H&E-stained section of a sentinel lymph node (breast cancer), from a whole-slide image, viewed at about 10×: the field is about 0.5 mm across.
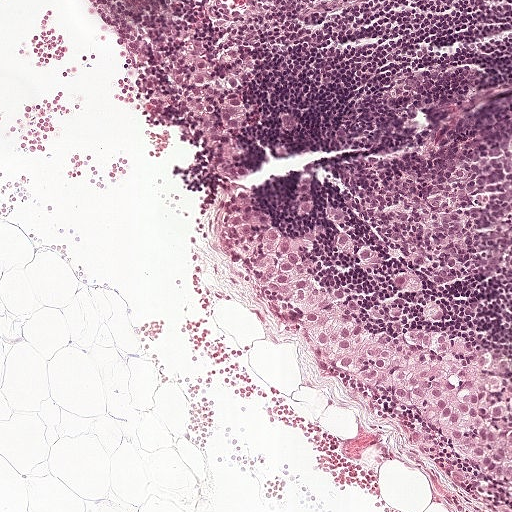
Metastatic tumour is annotated in this field.
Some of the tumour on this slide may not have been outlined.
Boundaries of two metastatic tumour regions, simplified and listed clockwise, largest first: region 1: (274, 230), (302, 234), (315, 248), (315, 265), (325, 281), (386, 328), (406, 321), (476, 348), (511, 354), (511, 498), (448, 456), (422, 419), (305, 347), (254, 300), (249, 292), (256, 242); region 2: (219, 45), (231, 47), (241, 58), (236, 75), (241, 124), (234, 142), (222, 156), (214, 154), (208, 146), (192, 118), (175, 94), (171, 79), (176, 64), (208, 54).
The annotated tumour makes up about 10% of the crop.